A 0.46-mm field of an H&E-stained sentinel lymph node from a breast-cancer patient (whole-slide image), shown at about 10×.
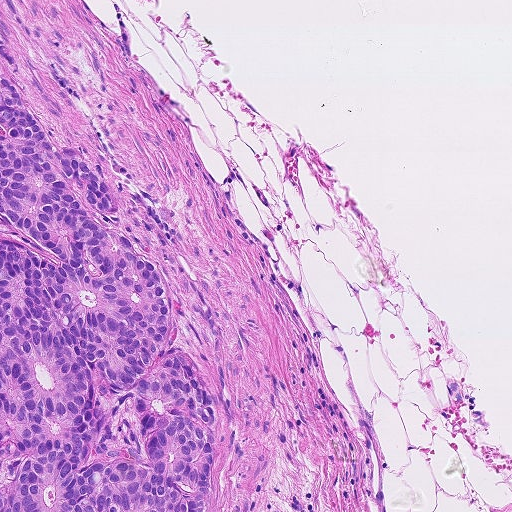
Metastatic tumour outline, simplified to 11 points and listed clockwise in crop pixels (x, y): (0, 62), (56, 152), (70, 145), (102, 167), (140, 256), (168, 282), (168, 348), (202, 363), (213, 400), (207, 505), (0, 511).
About 25% of the image area is annotated as tumour.